Lymph node section stained with H&E, from a whole-slide image of a breast-cancer sentinel node. Magnification about 20×, about 0.25 mm across the frame.
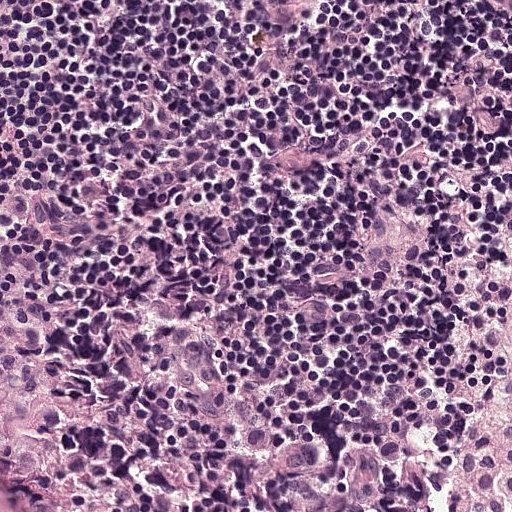
Question: Where is the metastatic tumour in this field? Give each region's outline as (x, y) pixel points.
Answer: One metastatic tumour region; its boundary, reduced to 4 corners and listed clockwise: (0, 338), (113, 378), (317, 511), (0, 511).
Tumour covers about 10% of the frame.